Question: 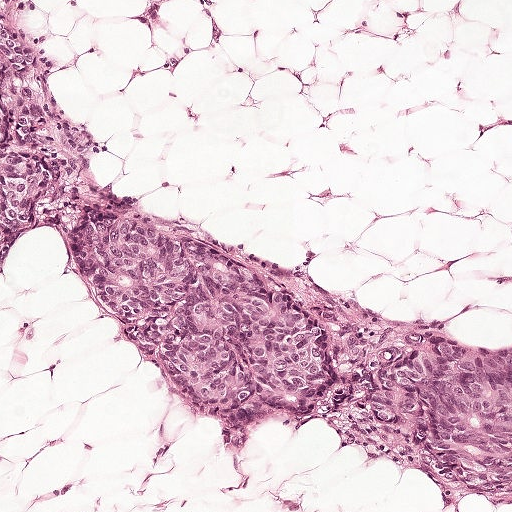
At roughly what magnification is this field shown?

Choices:
 (A) about 20×
 (B) about 2.5×
 (C) about 5×
 (D) about 10×
 (E) about 40×

Answer: (D) about 10×
A 0.5-mm field of an H&E-stained sentinel lymph node from a breast-cancer patient (whole-slide image), shown at about 10×.
Metastatic tumour is annotated in this field.
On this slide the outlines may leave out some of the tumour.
The outlined metastatic tumour's edge, as a closed clockwise path of 15 points: (0, 0), (31, 0), (31, 44), (74, 135), (111, 146), (271, 279), (367, 327), (511, 348), (511, 511), (388, 503), (271, 466), (202, 428), (47, 274), (20, 300), (0, 372).
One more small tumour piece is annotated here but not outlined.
The annotated tumour makes up about 35% of the crop.
Question: 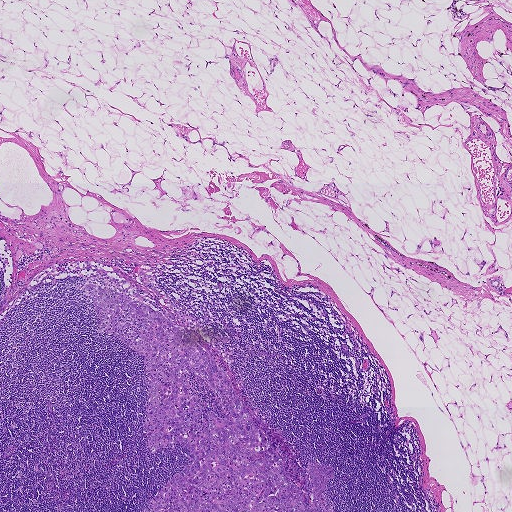
At roughly what magnification is this field shown?

Choices:
 (A) about 10×
 (B) about 5×
 (C) about 2.5×
 (D) about 20×
 (E) about 40×

Answer: (C) about 2.5×
A 1.9-mm field of an H&E-stained sentinel lymph node from a breast-cancer patient (whole-slide image), shown at about 2.5×.
Tumour region outline (a closed clockwise path, crop pixels): (83, 284), (149, 303), (217, 359), (248, 412), (280, 435), (296, 462), (305, 471), (308, 461), (332, 466), (326, 495), (335, 511), (141, 511), (190, 455), (178, 443), (144, 449), (150, 434), (142, 427), (145, 368), (136, 352), (99, 332).
The annotated tumour makes up about 10% of the crop.
Question: 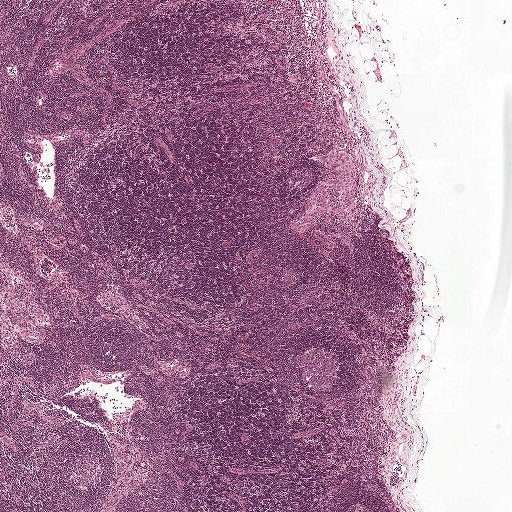
At roughly what magnification is this field shown?

Choices:
 (A) about 10×
 (B) about 5×
 (C) about 2.5×
 (D) about 20×
 (E) about 40×

Answer: (C) about 2.5×
H&E-stained section of a sentinel lymph node (breast cancer), from a whole-slide image, viewed at about 2.5×: the field is about 2.0 mm across.
The outlined metastatic tumour's edge, as a closed clockwise path of 18 points: (335, 148), (347, 151), (357, 161), (359, 214), (355, 220), (344, 222), (328, 211), (310, 230), (304, 233), (298, 233), (290, 228), (289, 224), (305, 212), (319, 185), (326, 180), (337, 178), (332, 168), (315, 157).
Under 5% of the image area is annotated as tumour.
Question: 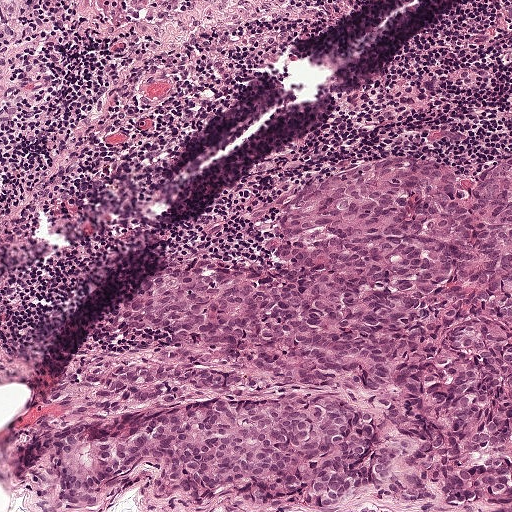
At roughly what magnification is this field shown?

Choices:
 (A) about 20×
 (B) about 2.5×
 (C) about 10×
 (D) about 5×
 (E) about 40×

Answer: (C) about 10×
Lymph node section stained with H&E, from a whole-slide image of a breast-cancer sentinel node. Magnification about 10×, about 0.5 mm across the frame.
The outlined metastatic tumour's edge, as a closed clockwise path of 22 points: (511, 151), (511, 511), (405, 503), (402, 511), (194, 511), (146, 495), (136, 479), (88, 511), (53, 509), (50, 450), (72, 427), (155, 398), (266, 386), (131, 313), (145, 285), (177, 270), (245, 274), (263, 264), (281, 200), (342, 170), (421, 163), (472, 174).
The annotated tumour makes up about 45% of the crop.